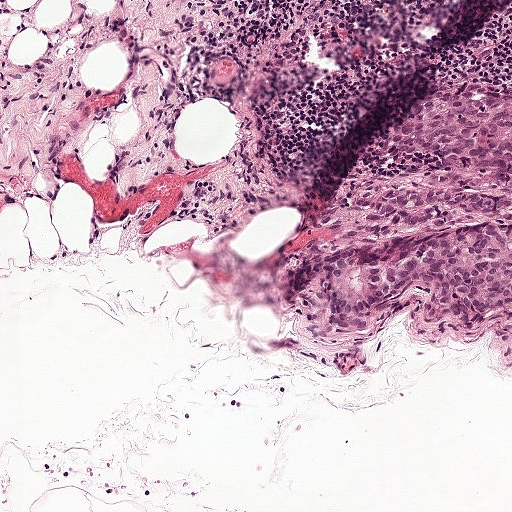
Lymph node section stained with H&E, from a whole-slide image of a breast-cancer sentinel node. Magnification about 10×, about 0.5 mm across the frame.
Two metastatic tumour regions, each outlined as a closed clockwise path in crop pixels (x, y), largest first: region 1: (508, 213), (511, 336), (496, 333), (486, 341), (466, 337), (416, 319), (414, 308), (406, 303), (348, 341), (323, 333), (317, 291), (326, 260), (383, 233), (464, 216); region 2: (447, 94), (510, 98), (511, 192), (460, 175), (423, 151), (415, 142), (400, 135), (415, 109).
About 10% of the image area is annotated as tumour.